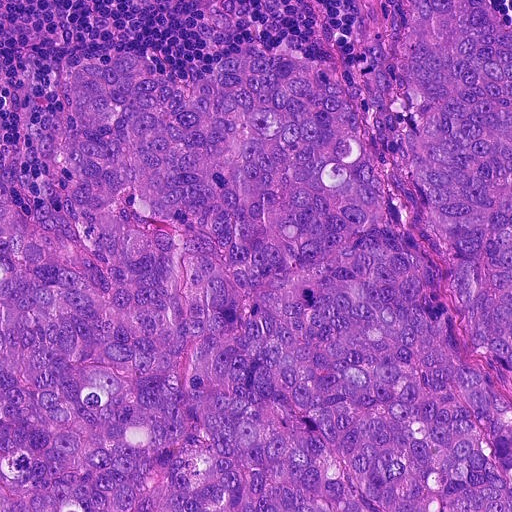
H&E-stained section of a sentinel lymph node (breast cancer), from a whole-slide image, viewed at about 20×: the field is about 0.23 mm across.
Question: Which parts of this field are metastatic tumour?
Answer: Metastatic tumour outline, simplified to 24 points and listed clockwise in crop pixels (x, y): (411, 0), (500, 8), (511, 27), (511, 511), (0, 511), (0, 193), (33, 218), (57, 209), (80, 60), (131, 48), (184, 88), (223, 56), (335, 66), (366, 92), (391, 182), (390, 232), (430, 264), (460, 324), (448, 244), (428, 229), (406, 154), (402, 129), (418, 110), (396, 64).
About 85% of the image area is annotated as tumour.